Image:
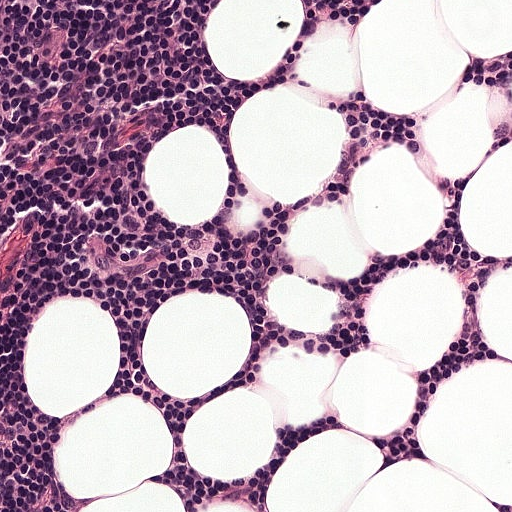
Lymph node section stained with H&E, from a whole-slide image of a breast-cancer sentinel node. Magnification about 20×, about 0.25 mm across the frame.
Question:
Does this lymph node field contain metastatic tumour?
Answer:
No, this field holds no outlined metastasis.